Question: 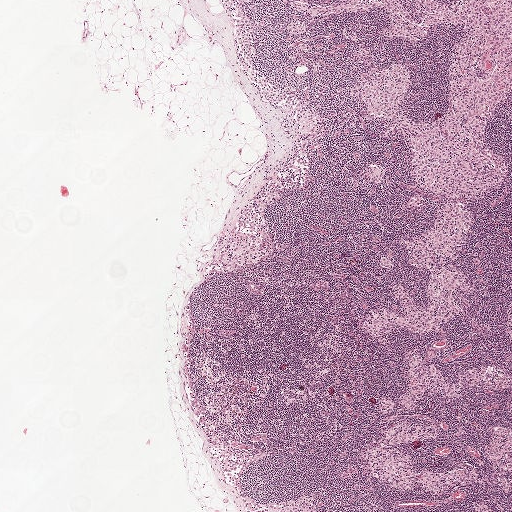
H&E-stained section of a sentinel lymph node (breast cancer), from a whole-slide image, viewed at about 2.5×: the field is about 2.0 mm across.
What fraction of the image area is metastatic tumour?

Choices:
 (A) none: no tumour is outlined
 (B) about 5% or less
 (C) about 50% or more
 (D) about 10% to 20%
 (E) about 25% to 45%

Answer: (A) none: no tumour is outlined
No metastatic tumour is outlined in this field.